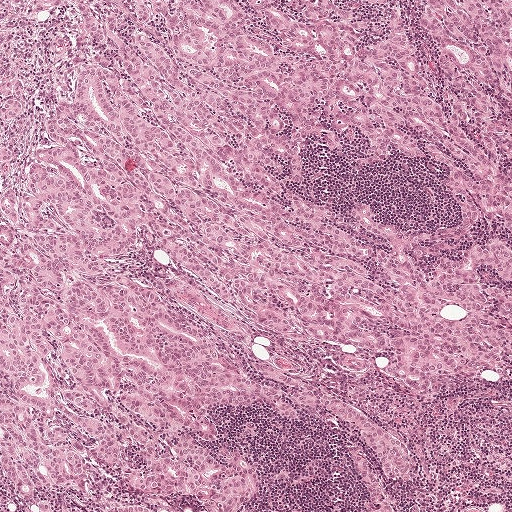
H&E-stained section of a sentinel lymph node (breast cancer), from a whole-slide image, viewed at about 5×: the field is about 1 mm across.
Question: Is there metastatic carcinoma in this field?
Answer: Yes.
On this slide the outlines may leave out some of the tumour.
Tumour region outline (a closed clockwise path, crop pixels): (99, 27), (133, 41), (186, 114), (260, 159), (364, 243), (370, 274), (394, 299), (399, 352), (343, 351), (242, 325), (154, 251), (139, 248), (114, 261), (97, 251), (102, 224), (47, 170), (42, 142), (48, 118), (86, 70), (112, 69), (95, 43).
About 20% of the image area is annotated as tumour.

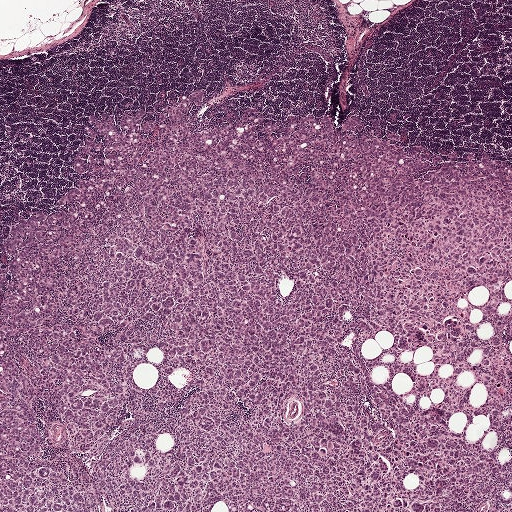
H&E-stained section of a sentinel lymph node (breast cancer), from a whole-slide image, viewed at about 2.5×: the field is about 2.0 mm across.
Question: Is there metastatic carcinoma in this field?
Answer: Yes.
Metastatic tumour outline, simplified to 20 points and listed clockwise in crop pixels (x, y): (203, 88), (205, 119), (221, 104), (286, 123), (359, 116), (401, 147), (511, 164), (511, 511), (230, 511), (220, 501), (211, 511), (111, 511), (100, 498), (100, 511), (0, 511), (3, 242), (14, 221), (74, 186), (94, 117), (156, 115).
About 70% of this field is tumour.

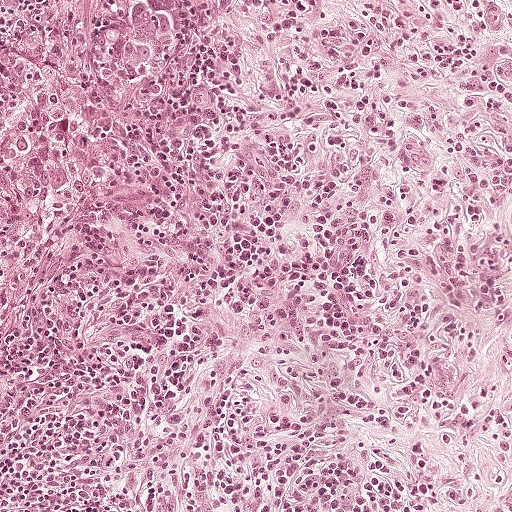
Lymph node section stained with H&E, from a whole-slide image of a breast-cancer sentinel node. Magnification about 10×, about 0.5 mm across the frame.
Question: Is there metastatic carcinoma in this field?
Answer: Yes.
One metastatic tumour region; its boundary, reduced to 6 corners and listed clockwise: (0, 0), (248, 0), (216, 72), (131, 179), (36, 228), (0, 286).
About 15% of this field is tumour.

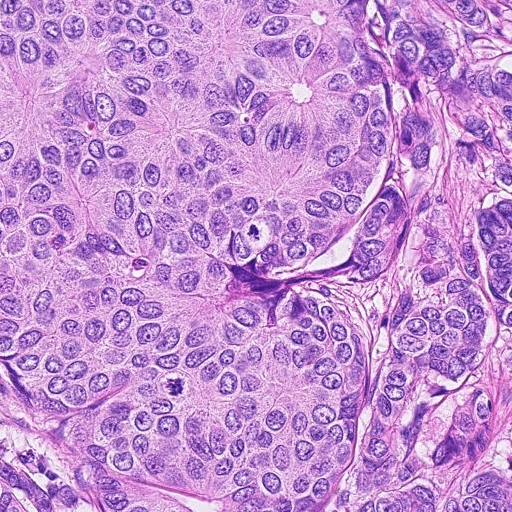
H&E-stained section of a sentinel lymph node (breast cancer), from a whole-slide image, viewed at about 20×: the field is about 0.23 mm across.
Question: Is there metastatic carcinoma in this field?
Answer: Yes.
Metastatic tumour covers the whole field.
Tumour covers over 95% of the frame.